Question: 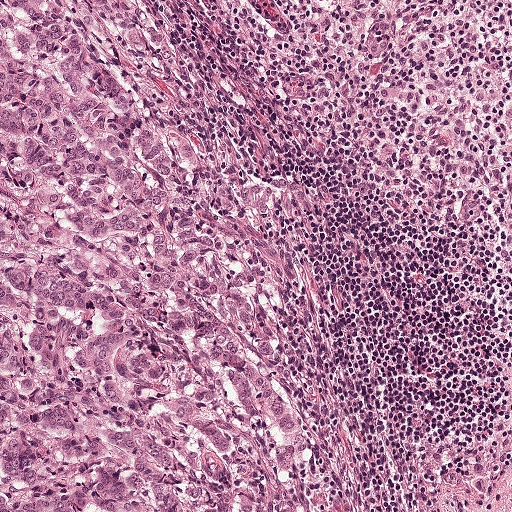
Lymph node section stained with H&E, from a whole-slide image of a breast-cancer sentinel node. Magnification about 10×, about 0.5 mm across the frame.
What fraction of the image area is metastatic tumour?

Choices:
 (A) none: no tumour is outlined
 (B) about 50% or more
 (C) about 5% or less
 (D) about 10% to 20%
 (E) about 25% to 45%

Answer: (B) about 50% or more
About 55% of the field is tumour.
Tumour region outline (a closed clockwise path, crop pixels): (0, 0), (156, 0), (263, 183), (298, 326), (344, 397), (362, 511), (0, 511).